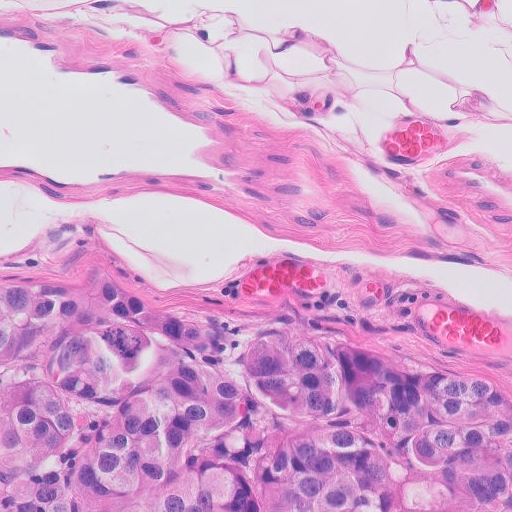
Lymph node section stained with H&E, from a whole-slide image of a breast-cancer sentinel node. Magnification about 20×, about 0.26 mm across the frame.
The outlined metastatic tumour's edge, as a closed clockwise path of 6 points: (156, 300), (376, 335), (511, 389), (511, 511), (0, 511), (0, 304).
The annotated tumour makes up about 35% of the crop.